Image:
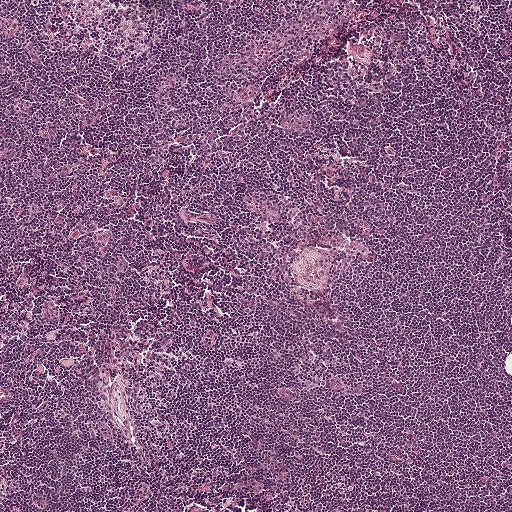
H&E-stained section of a sentinel lymph node (breast cancer), from a whole-slide image, viewed at about 5×: the field is about 1 mm across.
Question:
Is there metastatic carcinoma in this field?
Answer:
No: no metastatic tumour is outlined anywhere in this field.